Question: 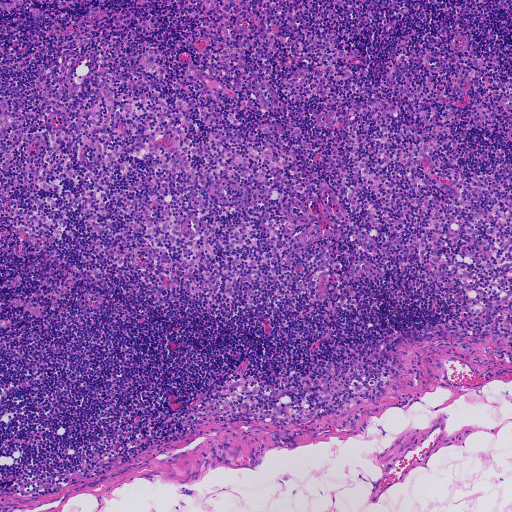
Which magnification is this H&E lymph node field most likely shown at?

Choices:
 (A) about 2.5×
 (B) about 40×
 (C) about 20×
 (D) about 10×
 (E) about 5×

Answer: (E) about 5×
H&E-stained section of a sentinel lymph node (breast cancer), from a whole-slide image, viewed at about 5×: the field is about 0.93 mm across.